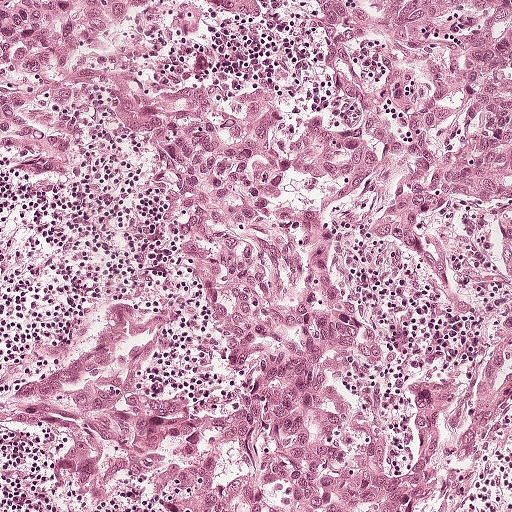
This is a crop of a whole-slide image: an H&E-stained breast-cancer sentinel lymph node section at roughly 10× magnification (the crop spans about 0.5 mm).
Metastatic tumour is annotated in this field.
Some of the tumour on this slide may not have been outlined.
Tumour region outline (a closed clockwise path, crop pixels): (296, 0), (511, 0), (511, 389), (430, 503), (409, 487), (420, 403), (470, 355), (466, 334), (383, 244), (334, 247), (400, 507), (144, 511), (60, 488), (46, 435), (0, 431), (0, 373), (118, 298), (162, 324), (162, 398), (244, 394), (93, 94), (96, 64), (329, 107), (336, 43).
About 60% of the image area is annotated as tumour.